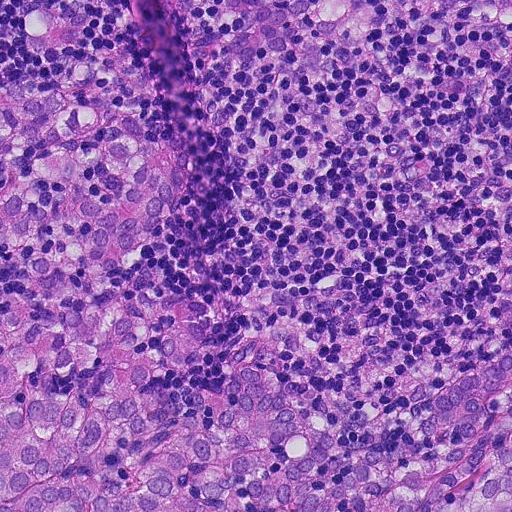
A 0.23-mm field of an H&E-stained sentinel lymph node from a breast-cancer patient (whole-slide image), shown at about 20×.
Question: Outline the metastatic carcinoma in this image, as closed paths of (x, y) pixel coordinates.
Answer: Boundaries of two metastatic tumour regions, simplified and listed clockwise, largest first: region 1: (24, 78), (83, 87), (188, 151), (180, 208), (118, 260), (114, 280), (208, 306), (205, 345), (154, 374), (206, 432), (231, 356), (251, 353), (325, 423), (335, 441), (323, 479), (368, 443), (402, 464), (420, 454), (410, 416), (422, 400), (508, 348), (511, 511), (0, 511), (0, 92); region 2: (426, 0), (511, 0), (511, 14), (496, 10), (476, 8), (440, 14), (428, 10).
The annotated tumour makes up about 40% of the crop.